Question: 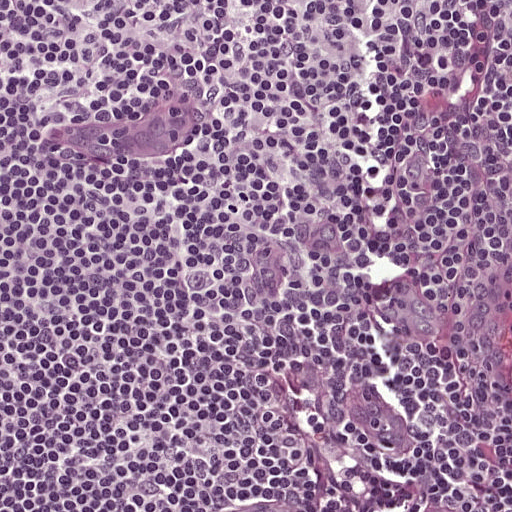
About what magnification does this crop show?

Choices:
 (A) about 10×
 (B) about 5×
 (C) about 20×
 (D) about 40×
 (E) about 2.5×

Answer: (C) about 20×
H&E-stained section of a sentinel lymph node (breast cancer), from a whole-slide image, viewed at about 20×: the field is about 0.25 mm across.